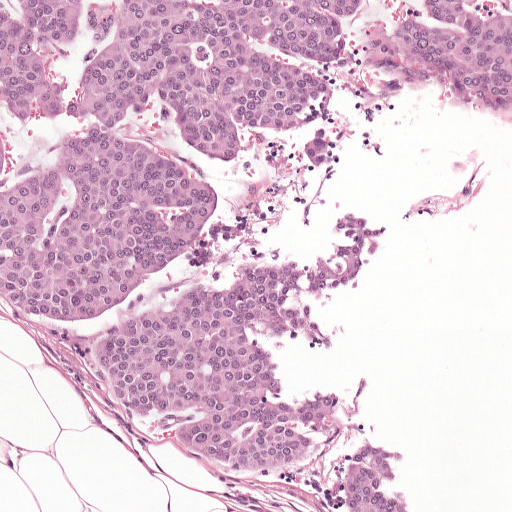
This is a crop of a whole-slide image: an H&E-stained breast-cancer sentinel lymph node section at roughly 10× magnification (the crop spans about 0.5 mm).
Tumour region outline (a closed clockwise path, crop pixels): (0, 0), (511, 0), (511, 130), (400, 94), (370, 126), (386, 159), (354, 140), (314, 227), (298, 209), (264, 245), (327, 254), (339, 208), (393, 228), (332, 315), (341, 353), (285, 356), (302, 386), (368, 367), (429, 511), (335, 511), (324, 477), (167, 441), (76, 329), (8, 307).
Tumour covers about 65% of the frame.